Image:
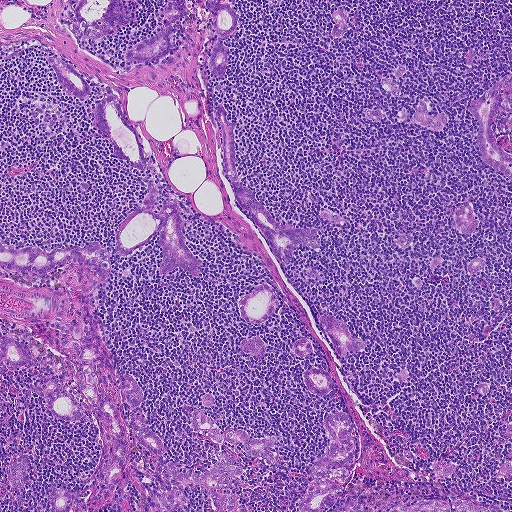
A 0.93-mm field of an H&E-stained sentinel lymph node from a breast-cancer patient (whole-slide image), shown at about 5×.
Question:
Show where the tumour is in this image.
Answer:
Outlines of the eight largest metastatic tumour regions, each a closed clockwise path in crop pixels (x, y), largest first: region 1: (0, 241), (45, 252), (98, 241), (108, 251), (110, 272), (86, 291), (89, 306), (118, 386), (124, 372), (135, 379), (142, 414), (165, 449), (154, 456), (142, 448), (120, 394), (129, 463), (116, 488), (101, 487), (106, 453), (100, 426), (76, 385), (74, 363), (59, 348), (60, 333), (47, 326), (59, 314), (72, 319), (70, 307), (56, 309), (54, 302), (64, 291), (84, 287), (91, 274), (80, 265), (45, 272), (2, 266); region 2: (152, 184), (157, 197), (153, 211), (159, 214), (163, 204), (170, 201), (176, 204), (187, 246), (202, 260), (199, 273), (194, 277), (187, 275), (183, 268), (176, 268), (164, 276), (159, 272), (164, 251), (160, 245), (160, 230), (148, 244), (129, 256), (116, 250), (118, 231), (141, 203); region 3: (221, 104), (226, 109), (227, 121), (237, 121), (234, 155), (240, 183), (252, 190), (258, 203), (280, 225), (322, 229), (313, 235), (319, 246), (312, 249), (299, 244), (288, 262), (282, 263), (276, 260), (262, 235), (238, 209), (234, 188), (222, 171), (222, 145), (216, 117); region 4: (342, 413), (352, 422), (351, 436), (357, 456), (354, 463), (334, 470), (333, 477), (343, 486), (341, 494), (332, 505), (336, 508), (345, 501), (359, 500), (360, 507), (365, 511), (335, 511), (332, 508), (325, 511), (300, 511), (298, 507), (300, 500), (313, 482), (314, 461), (325, 452), (331, 439), (324, 427), (324, 420), (328, 414); region 5: (504, 75), (511, 75), (511, 113), (504, 112), (499, 105), (490, 125), (501, 149), (511, 158), (511, 182), (501, 172), (484, 162), (479, 156), (476, 140), (478, 124), (469, 110), (472, 101); region 6: (109, 95), (115, 96), (120, 101), (127, 119), (139, 134), (147, 158), (147, 165), (144, 170), (132, 167), (129, 161), (116, 157), (112, 152), (113, 140), (102, 134), (98, 129), (95, 113), (99, 101), (103, 96); region 7: (198, 409), (210, 417), (223, 434), (233, 429), (240, 429), (251, 438), (278, 436), (275, 447), (276, 461), (270, 464), (258, 457), (252, 459), (245, 457), (244, 444), (236, 445), (230, 442), (216, 446), (208, 435), (202, 432), (195, 435), (192, 429), (192, 412); region 8: (168, 0), (184, 0), (186, 11), (183, 16), (172, 23), (170, 29), (175, 48), (172, 53), (163, 59), (151, 63), (138, 63), (126, 61), (124, 55), (127, 50), (160, 32), (163, 26), (155, 16), (164, 7).
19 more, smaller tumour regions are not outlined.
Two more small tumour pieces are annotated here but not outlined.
The annotated tumour makes up about 15% of the crop.